Question: 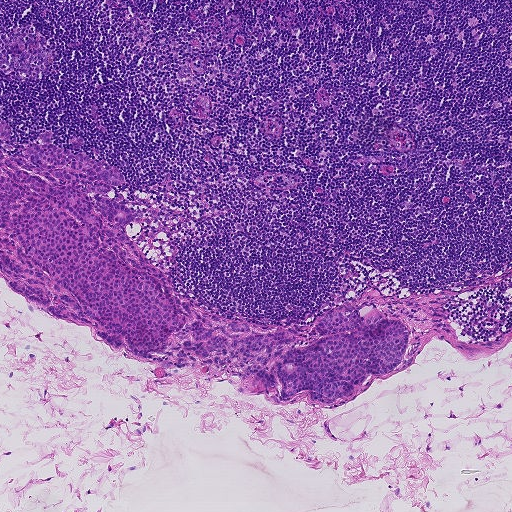
A 0.93-mm field of an H&E-stained sentinel lymph node from a breast-cancer patient (whole-slide image), shown at about 5×.
Roughly what share of this field is metastatic tumour?

Choices:
 (A) none: no tumour is outlined
 (B) about 50% or more
 (C) about 25% to 45%
 (D) about 5% or less
 (E) about 10% to 20%

Answer: (E) about 10% to 20%
About 15% of the field is tumour.
Boundaries of two metastatic tumour regions, simplified and listed clockwise, largest first: region 1: (49, 129), (50, 144), (71, 152), (81, 137), (74, 153), (121, 169), (122, 187), (112, 186), (137, 217), (128, 235), (202, 308), (291, 329), (374, 303), (411, 334), (395, 370), (326, 407), (307, 390), (280, 400), (237, 368), (114, 352), (0, 277), (0, 150), (42, 143); region 2: (0, 121), (7, 122), (12, 130), (10, 140), (0, 140).